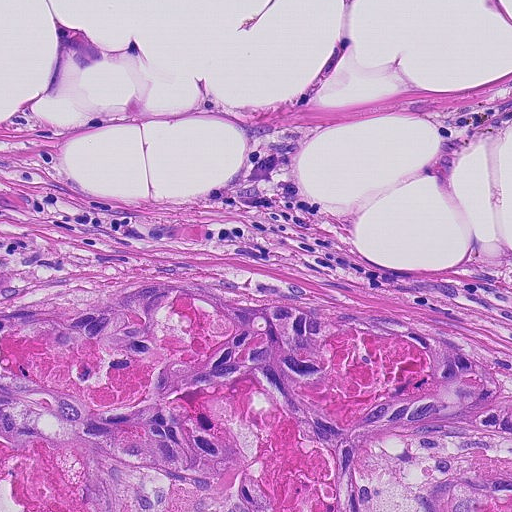
H&E-stained section of a sentinel lymph node (breast cancer), from a whole-slide image, viewed at about 20×: the field is about 0.23 mm across.
The outlined metastatic tumour's edge, as a closed clockwise path of 11 points: (0, 261), (50, 280), (6, 303), (62, 309), (154, 272), (247, 297), (344, 289), (482, 337), (506, 390), (511, 511), (0, 511).
The annotated tumour makes up about 40% of the crop.